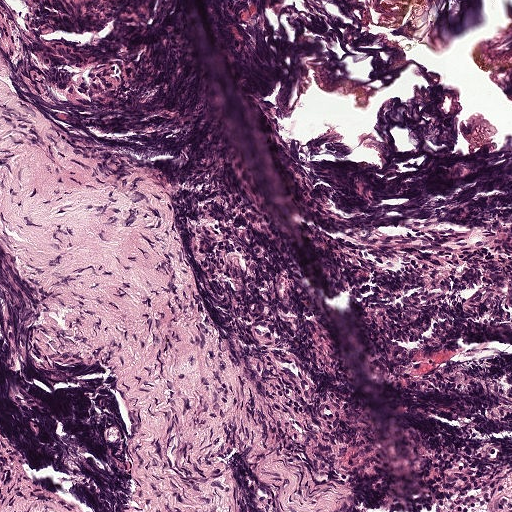
Lymph node section stained with H&E, from a whole-slide image of a breast-cancer sentinel node. Magnification about 10×, about 0.5 mm across the frame.
Question: Does this lymph node field contain metastatic tumour?
Answer: No: no metastatic tumour is outlined anywhere in this field.